H&E-stained section of a sentinel lymph node (breast cancer), from a whole-slide image, viewed at about 2.5×: the field is about 2.0 mm across.
Question: 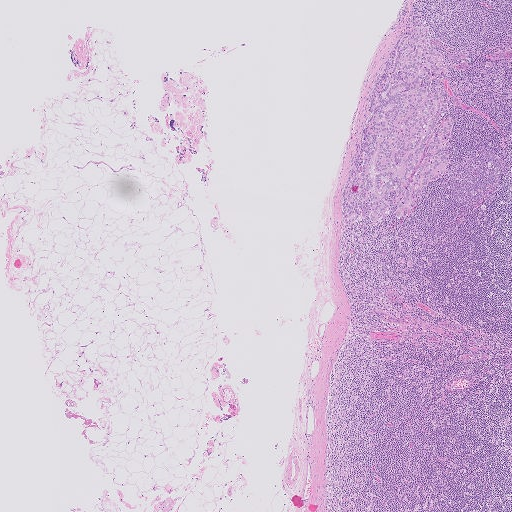
Roughly what share of this field is metastatic tumour?

Choices:
 (A) about 10% to 20%
 (B) about 5% or less
 (C) about 50% or more
 (D) none: no tumour is outlined
 (E) about 25% to 45%

Answer: (B) about 5% or less
About 5% of the field is tumour.
The outlined metastatic tumour's edge, as a closed clockwise path of 22 points: (419, 24), (442, 39), (445, 75), (427, 84), (447, 90), (454, 126), (450, 147), (458, 152), (450, 155), (444, 178), (433, 182), (407, 218), (388, 216), (375, 223), (366, 204), (353, 223), (344, 226), (341, 191), (355, 141), (367, 118), (371, 89), (404, 26).